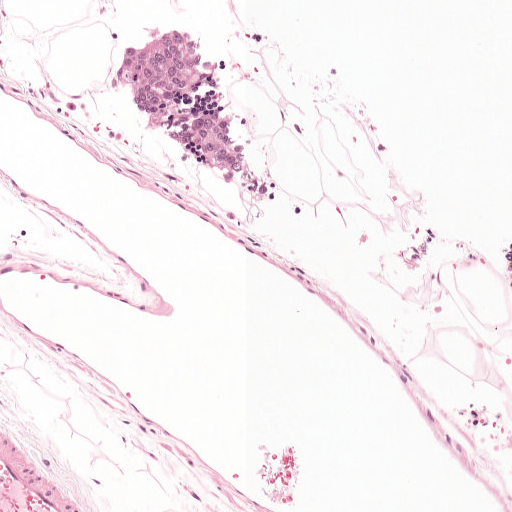
A 0.5-mm field of an H&E-stained sentinel lymph node from a breast-cancer patient (whole-slide image), shown at about 10×.
Tumour region outline (a closed clockwise path, crop pixels): (145, 22), (188, 30), (204, 38), (214, 52), (222, 87), (231, 101), (236, 135), (268, 176), (271, 193), (255, 196), (239, 190), (168, 143), (120, 94), (109, 92), (123, 46), (131, 31).
About 5% of the image area is annotated as tumour.